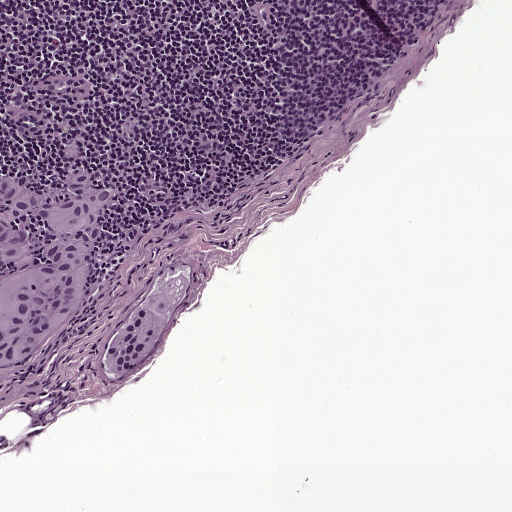
This is a crop of a whole-slide image: an H&E-stained breast-cancer sentinel lymph node section at roughly 10× magnification (the crop spans about 0.5 mm).
Two metastatic tumour regions, each outlined as a closed clockwise path in crop pixels (x, y), largest first: region 1: (86, 166), (93, 166), (93, 182), (119, 186), (112, 206), (98, 216), (104, 238), (93, 245), (92, 282), (74, 326), (42, 360), (0, 383), (0, 185), (15, 178), (60, 188), (73, 168); region 2: (179, 267), (186, 282), (164, 323), (160, 346), (144, 361), (124, 374), (102, 368), (104, 346), (118, 327), (135, 312), (150, 295), (164, 273).
Tumour covers about 10% of the frame.